H&E-stained section of a sentinel lymph node (breast cancer), from a whole-slide image, viewed at about 20×: the field is about 0.23 mm across.
Question: 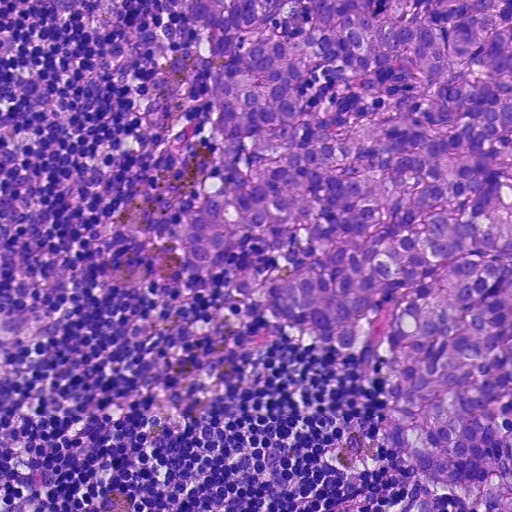
Roughly what share of this field is metastatic tumour?

Choices:
 (A) about 50% or more
 (B) about 25% to 45%
 (C) about 10% to 20%
 (D) about 5% or less
 (E) none: no tumour is outlined

Answer: (B) about 25% to 45%
About 45% of the field is tumour.
One metastatic tumour region; its boundary, reduced to 17 corners and listed clockwise: (190, 0), (511, 0), (511, 511), (489, 511), (401, 465), (384, 336), (348, 355), (308, 349), (250, 294), (280, 268), (250, 237), (221, 265), (182, 277), (170, 238), (209, 168), (212, 128), (207, 47).